H&E-stained section of a sentinel lymph node (breast cancer), from a whole-slide image, viewed at about 20×: the field is about 0.23 mm across.
Image:
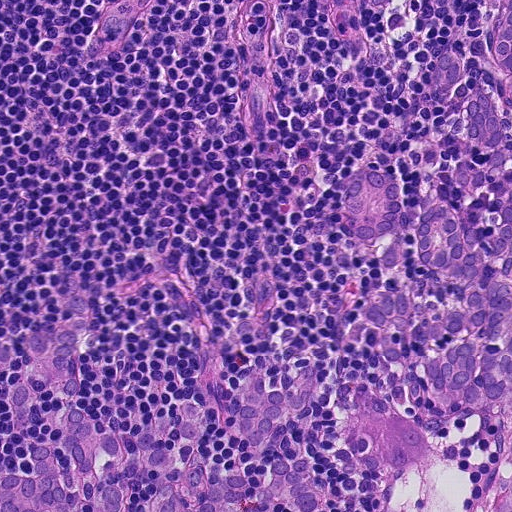
Question:
Which parts of this field are metastatic tumour?
Answer:
Three metastatic tumour regions, each outlined as a closed clockwise path in crop pixels (x, y), largest first: region 1: (511, 0), (511, 511), (459, 511), (497, 446), (480, 410), (387, 473), (366, 472), (352, 434), (392, 364), (360, 306), (418, 256), (416, 236), (356, 244), (344, 188), (375, 168), (394, 175), (408, 214), (493, 151), (454, 140), (433, 81), (474, 9); region 2: (75, 288), (90, 302), (78, 344), (78, 406), (132, 436), (181, 400), (200, 409), (199, 450), (208, 468), (248, 476), (263, 460), (219, 416), (206, 376), (248, 379), (256, 359), (274, 367), (277, 388), (310, 360), (324, 374), (320, 395), (288, 422), (290, 443), (320, 470), (331, 510), (0, 511), (0, 481), (10, 471), (36, 476), (31, 456), (62, 406), (58, 386), (39, 393), (29, 410), (8, 408), (0, 417), (0, 390), (14, 387), (32, 329), (52, 322); region 3: (356, 0), (397, 0), (394, 8), (374, 13).
About 30% of the image area is annotated as tumour.